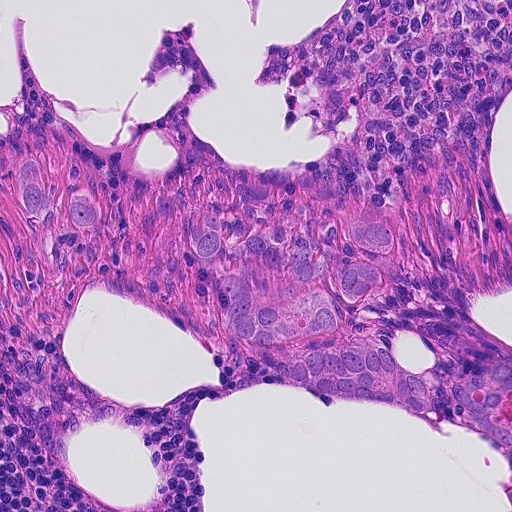
Lymph node section stained with H&E, from a whole-slide image of a breast-cancer sentinel node. Magnification about 20×, about 0.23 mm across the frame.
Metastatic tumour outline, simplified to 22 points and listed clockwise in crop pixels (x, y): (199, 208), (246, 224), (297, 228), (342, 248), (345, 210), (369, 210), (392, 221), (400, 244), (388, 281), (348, 311), (364, 337), (389, 341), (392, 356), (412, 370), (438, 374), (511, 354), (511, 471), (500, 448), (480, 433), (308, 390), (222, 338), (178, 219).
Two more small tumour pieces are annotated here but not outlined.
About 15% of the image area is annotated as tumour.